Question: 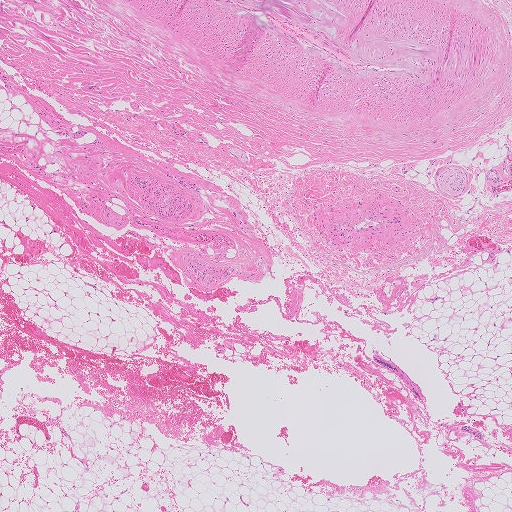
Which magnification is this H&E lymph node field most likely shown at?

Choices:
 (A) about 20×
 (B) about 10×
 (C) about 2.5×
 (D) about 40×
 (E) about 5×

Answer: (C) about 2.5×
Lymph node section stained with H&E, from a whole-slide image of a breast-cancer sentinel node. Magnification about 2.5×, about 2.0 mm across the frame.